Lymph node section stained with H&E, from a whole-slide image of a breast-cancer sentinel node. Magnification about 10×, about 0.5 mm across the frame.
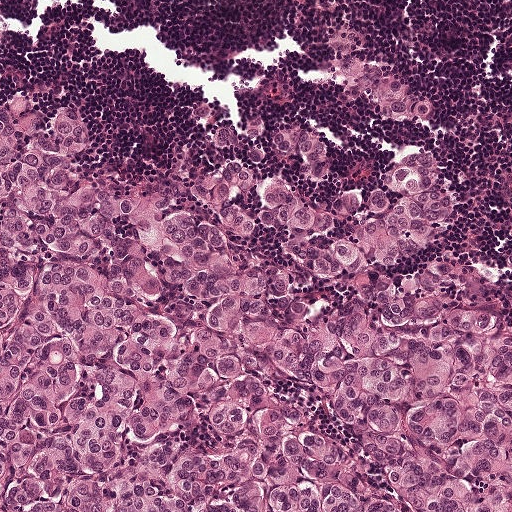
Two metastatic tumour regions, each outlined as a closed clockwise path in crop pixels (x, y), largest first: region 1: (0, 18), (48, 94), (82, 111), (131, 168), (168, 161), (193, 114), (224, 99), (306, 103), (365, 170), (409, 159), (433, 166), (451, 244), (486, 267), (510, 267), (511, 511), (0, 511); region 2: (349, 56), (374, 58), (395, 65), (399, 68), (410, 88), (422, 100), (434, 102), (431, 132), (395, 127), (372, 110), (350, 78).
About 75% of the image area is annotated as tumour.